Image:
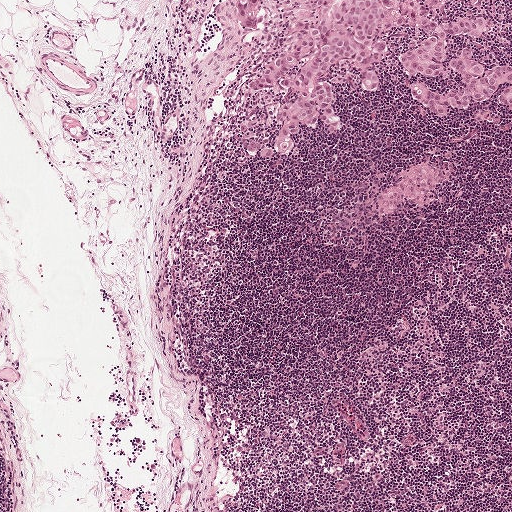
H&E-stained section of a sentinel lymph node (breast cancer), from a whole-slide image, viewed at about 5×: the field is about 1 mm across.
Question:
Trace the edge of each tumour region in this crop, as (x, y) pixel points.
Answer:
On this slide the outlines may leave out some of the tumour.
Boundaries of three metastatic tumour regions, simplified and listed clockwise, largest first: region 1: (288, 0), (483, 0), (493, 30), (482, 40), (454, 40), (450, 55), (470, 45), (487, 63), (511, 62), (511, 83), (470, 110), (433, 115), (412, 86), (455, 94), (464, 82), (457, 73), (425, 76), (404, 66), (404, 51), (425, 37), (406, 25), (390, 35), (389, 58), (378, 68), (383, 92), (362, 90), (355, 78), (340, 82), (336, 135), (318, 117), (306, 128), (303, 152), (257, 158), (241, 146), (238, 131), (270, 100), (251, 87), (282, 51); region 2: (239, 0), (263, 0), (258, 26), (254, 30), (248, 30), (238, 19); region 3: (511, 85), (511, 104), (507, 103), (502, 100), (501, 99), (501, 93), (502, 90).
The annotated tumour makes up about 10% of the crop.